Question: 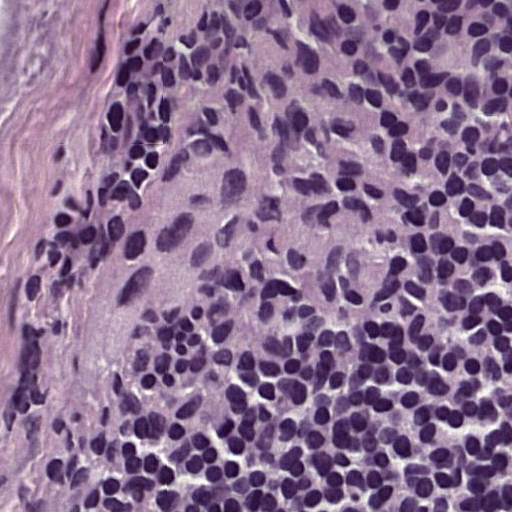
Which magnification is this H&E lymph node field most likely shown at?

Choices:
 (A) about 2.5×
 (B) about 10×
 (C) about 20×
 (D) about 40×
 (E) about 5×

Answer: (D) about 40×
H&E-stained section of a sentinel lymph node (breast cancer), from a whole-slide image, viewed at about 40×: the field is about 0.12 mm across.
Metastatic tumour outline, simplified to 11 points and listed clockwise in crop pixels (x, y): (262, 0), (433, 0), (438, 21), (410, 199), (378, 306), (338, 353), (291, 317), (269, 243), (182, 322), (41, 364), (103, 187).
About 35% of this field is tumour.